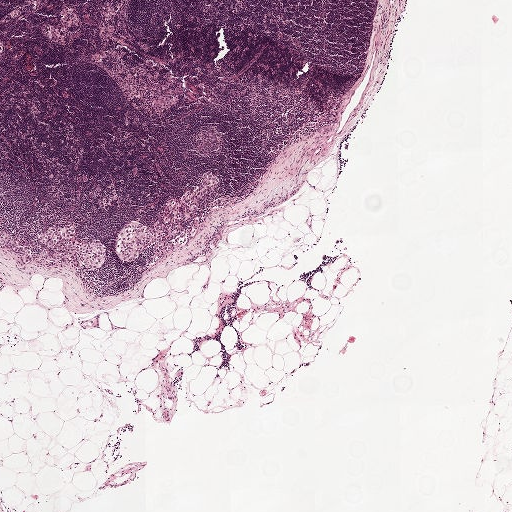
A 2.0-mm field of an H&E-stained sentinel lymph node from a breast-cancer patient (whole-slide image), shown at about 2.5×.
Outlines of three tumour regions, largest first (closed clockwise paths, crop pixels): region 1: (207, 169), (214, 170), (220, 175), (220, 182), (198, 209), (185, 218), (177, 237), (178, 244), (164, 257), (154, 257), (155, 249), (152, 243), (131, 262), (124, 262), (117, 259), (115, 246), (124, 222), (134, 219), (147, 226), (156, 223), (167, 200), (182, 196), (200, 182); region 2: (54, 223), (65, 223), (77, 227), (80, 240), (96, 239), (105, 244), (105, 258), (98, 270), (91, 271), (85, 269), (80, 271), (75, 271), (67, 255), (52, 268), (47, 269), (43, 266), (40, 259), (39, 236); region 3: (5, 230), (19, 239), (33, 239), (33, 244), (29, 246), (33, 253), (33, 258), (31, 262), (22, 262), (14, 253), (0, 248), (0, 231).
Tumour covers under 5% of the frame.